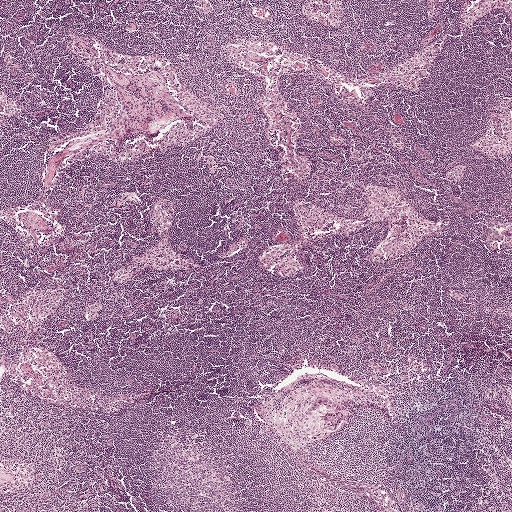
A 2.0-mm field of an H&E-stained sentinel lymph node from a breast-cancer patient (whole-slide image), shown at about 2.5×.
Question: Where is the metastatic tumour in this field?
Answer: Tumour region outline (a closed clockwise path, crop pixels): (326, 398), (340, 408), (342, 414), (342, 422), (336, 432), (331, 433), (319, 441), (316, 441), (306, 436), (303, 420), (313, 403).
Tumour covers under 5% of the frame.